Question: 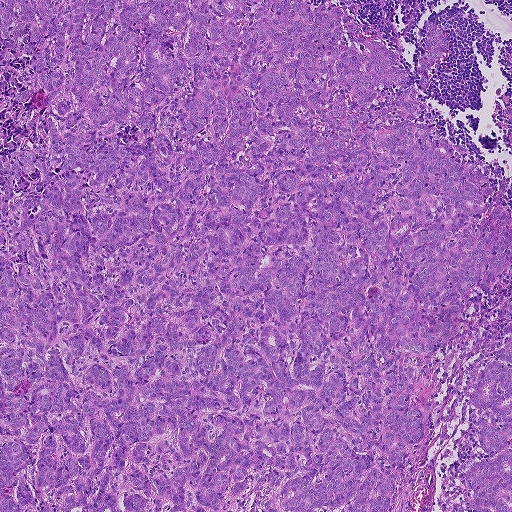
H&E-stained section of a sentinel lymph node (breast cancer), from a whole-slide image, viewed at about 5×: the field is about 0.93 mm across.
What fraction of the image area is metastatic tumour?

Choices:
 (A) about 50% or more
 (B) none: no tumour is outlined
 (C) about 10% to 20%
 (D) about 5% or less
 (E) about 25% to 45%

Answer: (A) about 50% or more
About 95% of the field is tumour.
Tumour region outline (a closed clockwise path, crop pixels): (0, 0), (327, 1), (378, 28), (390, 50), (406, 47), (400, 67), (412, 86), (422, 27), (441, 26), (450, 48), (418, 94), (431, 124), (490, 164), (494, 189), (509, 175), (511, 511), (0, 511).